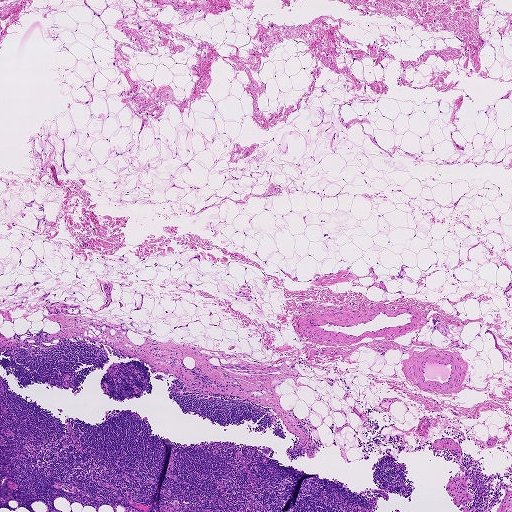
A 1.9-mm field of an H&E-stained sentinel lymph node from a breast-cancer patient (whole-slide image), shown at about 2.5×.
Question: Is there metastatic carcinoma in this field?
Answer: No: no metastatic tumour is outlined anywhere in this field.